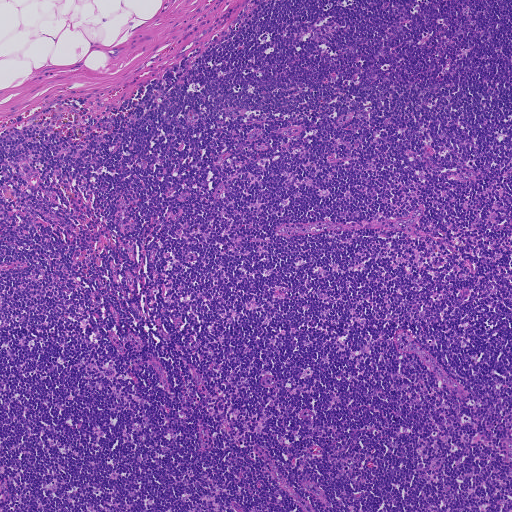
Lymph node section stained with H&E, from a whole-slide image of a breast-cancer sentinel node. Magnification about 5×, about 0.93 mm across the frame.